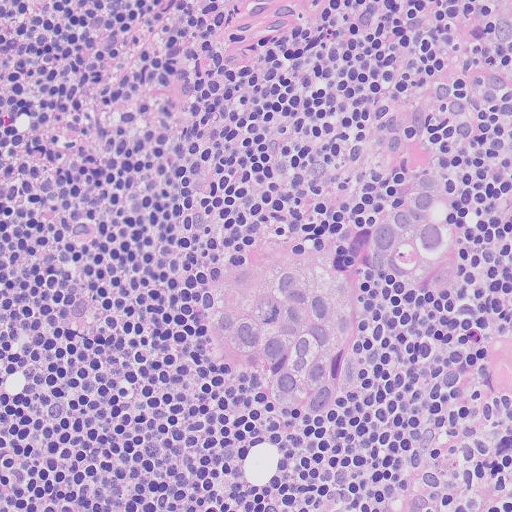
H&E-stained section of a sentinel lymph node (breast cancer), from a whole-slide image, viewed at about 20×: the field is about 0.26 mm across.
Boundaries of two metastatic tumour regions, simplified and listed clockwise, largest first: region 1: (328, 227), (355, 282), (358, 307), (354, 358), (340, 413), (314, 422), (287, 417), (250, 378), (225, 370), (205, 352), (198, 327), (222, 272), (242, 249); region 2: (447, 156), (468, 210), (473, 240), (470, 274), (457, 300), (431, 307), (404, 300), (382, 286), (366, 260), (380, 202), (398, 180), (418, 162).
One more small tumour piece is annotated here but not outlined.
Tumour covers about 15% of the frame.